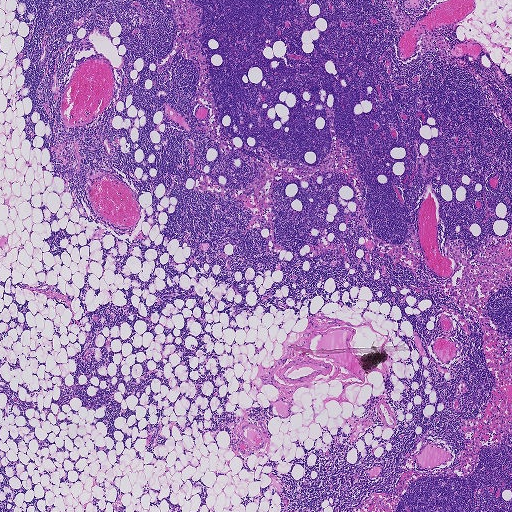
This is a crop of a whole-slide image: an H&E-stained breast-cancer sentinel lymph node section at roughly 2.5× magnification (the crop spans about 1.9 mm).
Question: Is any metastatic breast cancer visible in this crop?
Answer: No, this field holds no outlined metastasis.